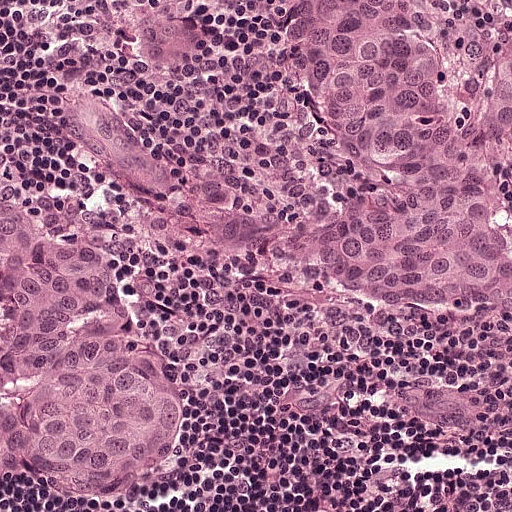
H&E-stained section of a sentinel lymph node (breast cancer), from a whole-slide image, viewed at about 20×: the field is about 0.25 mm across.
Metastatic tumour is annotated in this field.
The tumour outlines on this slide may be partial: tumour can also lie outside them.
Metastatic tumour outline, simplified to 11 points and listed clockwise in crop pixels (x, y): (470, 0), (511, 14), (511, 311), (471, 326), (424, 322), (353, 286), (321, 254), (324, 156), (274, 72), (274, 30), (287, 2).
About 25% of the image area is annotated as tumour.